H&E-stained section of a sentinel lymph node (breast cancer), from a whole-slide image, viewed at about 5×: the field is about 1 mm across.
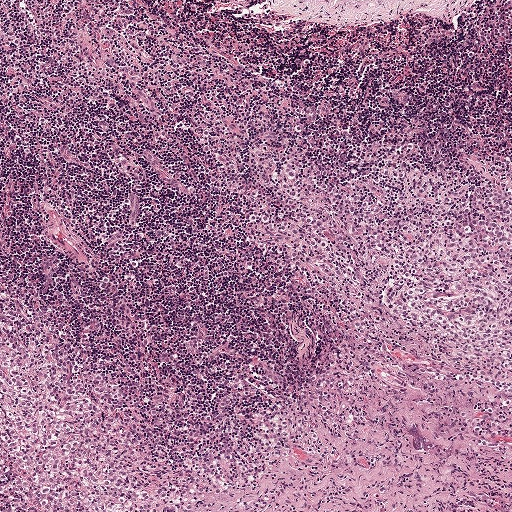
Metastatic tumour is annotated in this field.
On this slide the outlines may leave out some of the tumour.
Tumour region outline (a closed clockwise path, crop pixels): (318, 114), (370, 142), (511, 155), (511, 511), (0, 511), (0, 280), (27, 310), (65, 392), (181, 438), (269, 442), (288, 430), (314, 381), (316, 323), (300, 286), (237, 231), (227, 145), (242, 121).
The annotated tumour makes up about 45% of the crop.